Image:
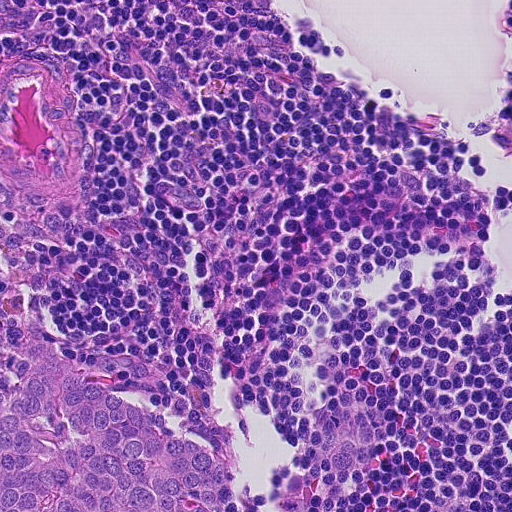
H&E-stained section of a sentinel lymph node (breast cancer), from a whole-slide image, viewed at about 20×: the field is about 0.23 mm across.
Question:
Is there metastatic carcinoma in this field?
Answer:
Yes.
Two metastatic tumour regions, each outlined as a closed clockwise path in crop pixels (x, y), largest first: region 1: (20, 313), (51, 322), (70, 346), (166, 360), (231, 450), (240, 511), (0, 511), (0, 331), (16, 345); region 2: (0, 278), (9, 298), (0, 312).
Tumour covers about 15% of the frame.

Image:
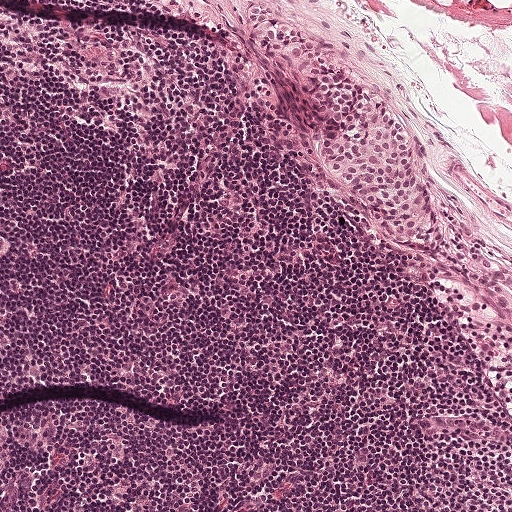
Lymph node section stained with H&E, from a whole-slide image of a breast-cancer sentinel node. Magnification about 10×, about 0.5 mm across the frame.
Question:
Is there metastatic carcinoma in this field?
Answer:
Yes.
Metastatic tumour outline, simplified to 16 points and listed clockwise in crop pixels (x, y): (259, 7), (279, 14), (316, 40), (406, 129), (426, 186), (438, 203), (444, 253), (438, 264), (415, 263), (392, 252), (354, 194), (333, 180), (309, 95), (288, 71), (270, 62), (246, 14).
About 5% of the image area is annotated as tumour.

Image:
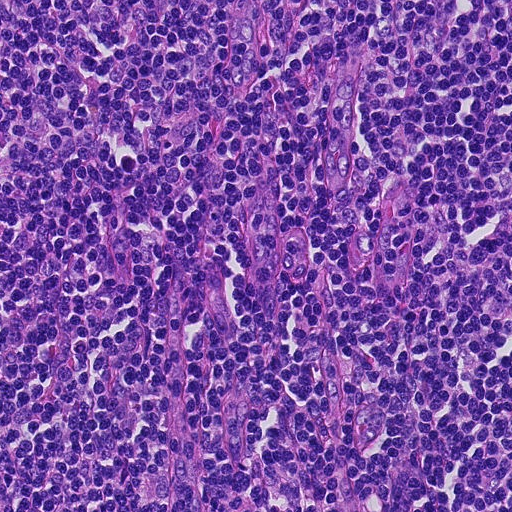
H&E-stained section of a sentinel lymph node (breast cancer), from a whole-slide image, viewed at about 20×: the field is about 0.23 mm across.
Question:
Is there metastatic carcinoma in this field?
Answer:
No. No metastatic tumour is outlined in this field.

Image:
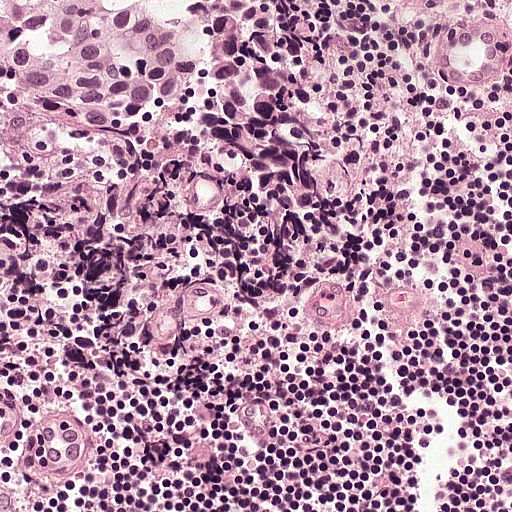
A 0.25-mm field of an H&E-stained sentinel lymph node from a breast-cancer patient (whole-slide image), shown at about 20×.
Question:
Is there metastatic carcinoma in this field?
Answer:
Yes.
Tumour region outline (a closed clockwise path, crop pixels): (0, 0), (288, 0), (286, 77), (272, 102), (250, 116), (231, 116), (210, 46), (190, 88), (144, 122), (34, 107), (0, 74).
The annotated tumour makes up about 10% of the crop.